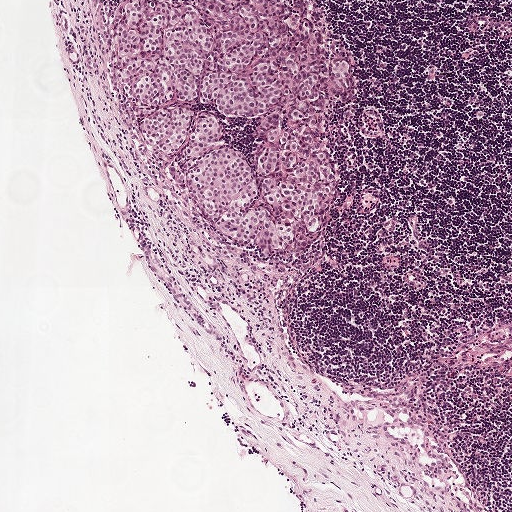
Lymph node section stained with H&E, from a whole-slide image of a breast-cancer sentinel node. Magnification about 5×, about 1 mm across the frame.
Question: Which parts of this field are metastatic tumour?
Answer: Metastatic tumour outline, simplified to 12 points and listed clockwise in crop pixels (x, y): (119, 0), (305, 0), (343, 40), (352, 69), (324, 110), (336, 210), (315, 250), (240, 257), (211, 237), (159, 170), (115, 90), (103, 39).
About 20% of this field is tumour.